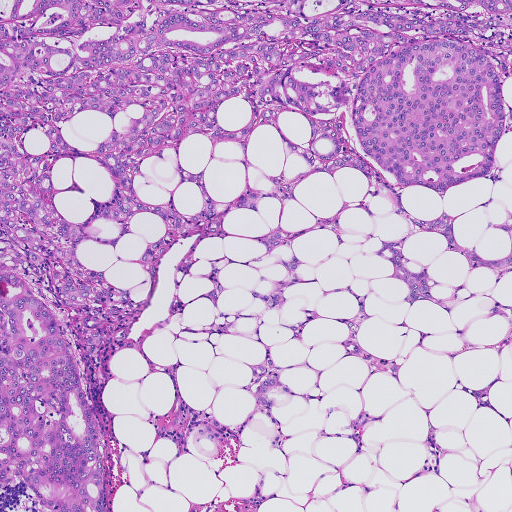
H&E-stained section of a sentinel lymph node (breast cancer), from a whole-slide image, viewed at about 5×: the field is about 0.93 mm across.
Eight metastatic tumour regions, each outlined as a closed clockwise path in crop pixels (x, y), largest first: region 1: (0, 0), (511, 0), (511, 77), (502, 88), (511, 117), (490, 175), (443, 195), (350, 168), (309, 174), (293, 194), (275, 177), (258, 205), (232, 209), (228, 236), (176, 240), (125, 333), (89, 371), (109, 511), (40, 511), (23, 482), (5, 488); region 2: (444, 210), (454, 219), (454, 234), (461, 246), (474, 244), (482, 257), (504, 258), (509, 237), (486, 226), (490, 221), (505, 222), (511, 213), (511, 272), (499, 278), (487, 268), (472, 268), (437, 231), (412, 235), (401, 244), (412, 272), (426, 264), (438, 283), (432, 295), (449, 311), (428, 301), (410, 306), (401, 299), (408, 287), (387, 278), (393, 265), (375, 253), (382, 240), (404, 236), (408, 214), (430, 220); region 3: (276, 229), (304, 263), (298, 267), (302, 282), (285, 294), (285, 324), (300, 322), (306, 309), (352, 317), (357, 311), (352, 296), (328, 293), (335, 289), (350, 287), (367, 295), (369, 316), (358, 337), (369, 356), (346, 354), (342, 346), (350, 333), (341, 322), (311, 322), (303, 341), (280, 325), (276, 311), (264, 314), (265, 303), (252, 290), (261, 276), (282, 280), (287, 274), (278, 261), (291, 253), (288, 247), (280, 245), (270, 257), (250, 262), (265, 246), (254, 238); region 4: (268, 351), (278, 366), (286, 368), (281, 374), (282, 381), (291, 394), (278, 390), (270, 392), (280, 402), (274, 406), (272, 413), (278, 426), (268, 419), (256, 407), (256, 400), (245, 390), (252, 377), (252, 364), (265, 358); region 5: (216, 418), (228, 427), (229, 434), (219, 443), (210, 442), (198, 435), (199, 429), (210, 419); region 6: (218, 282), (226, 288), (214, 305), (204, 295), (214, 284); region 7: (495, 301), (511, 309), (511, 325), (508, 318), (500, 316), (492, 308); region 8: (475, 390), (483, 390), (486, 396), (476, 399), (470, 394).
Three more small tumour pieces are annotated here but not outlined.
Tumour covers about 55% of the frame.